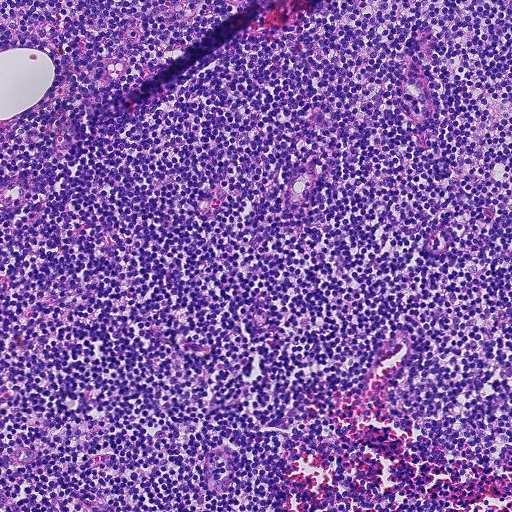
H&E-stained section of a sentinel lymph node (breast cancer), from a whole-slide image, viewed at about 10×: the field is about 0.46 mm across.
Question: Is there metastatic carcinoma in this field?
Answer: No, this field holds no outlined metastasis.